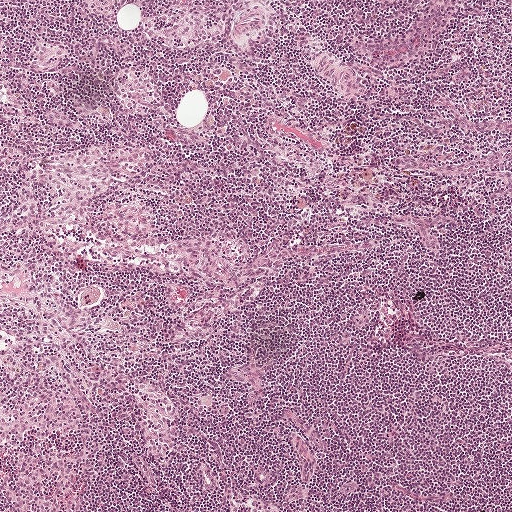
Lymph node section stained with H&E, from a whole-slide image of a breast-cancer sentinel node. Magnification about 5×, about 1 mm across the frame.